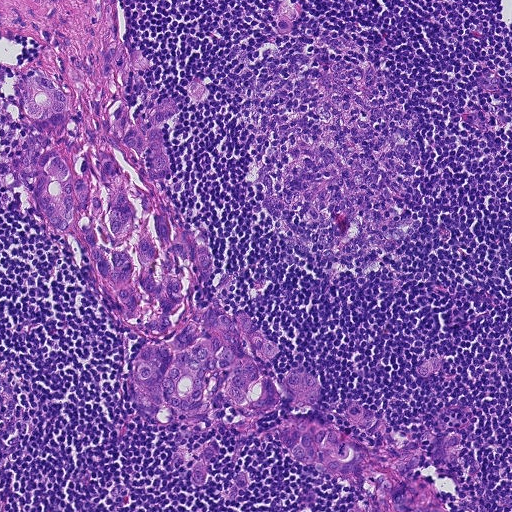
This is a crop of a whole-slide image: an H&E-stained breast-cancer sentinel lymph node section at roughly 10× magnification (the crop spans about 0.46 mm).
Question: Does this lymph node field contain metastatic tumour?
Answer: Yes.
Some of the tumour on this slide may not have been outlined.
Boundaries of two metastatic tumour regions, simplified and listed clockwise, largest first: region 1: (0, 0), (116, 0), (132, 116), (182, 99), (191, 78), (211, 88), (165, 122), (173, 166), (160, 182), (215, 261), (202, 306), (244, 310), (282, 354), (270, 366), (282, 381), (291, 366), (311, 374), (310, 416), (380, 444), (342, 414), (356, 402), (412, 434), (426, 452), (415, 470), (437, 481), (450, 511), (367, 511), (373, 492), (298, 465), (274, 439), (142, 414), (127, 369), (148, 342), (16, 175), (34, 134), (15, 84), (45, 47), (0, 30); region 2: (290, 0), (299, 11), (298, 25), (287, 34), (276, 27), (278, 6).
The annotated tumour makes up about 25% of the crop.